Lymph node section stained with H&E, from a whole-slide image of a breast-cancer sentinel node. Magnification about 20×, about 0.25 mm across the frame.
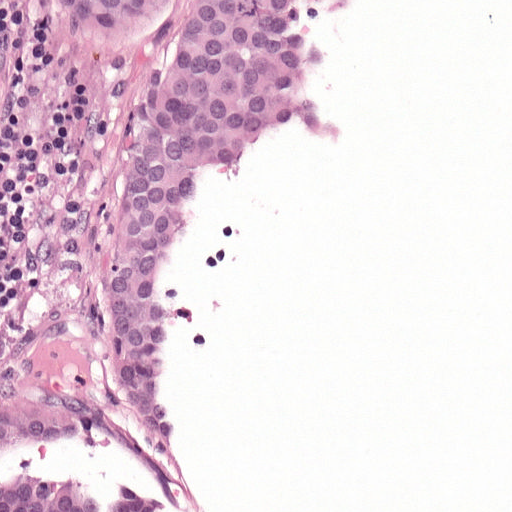
Metastatic tumour outline, simplified to 16 points and listed clockwise in crop pixels (x, y): (47, 0), (368, 0), (364, 118), (325, 154), (270, 153), (196, 216), (176, 265), (177, 374), (234, 511), (0, 511), (0, 404), (104, 386), (91, 272), (130, 101), (121, 47), (68, 30).
About 35% of the image area is annotated as tumour.